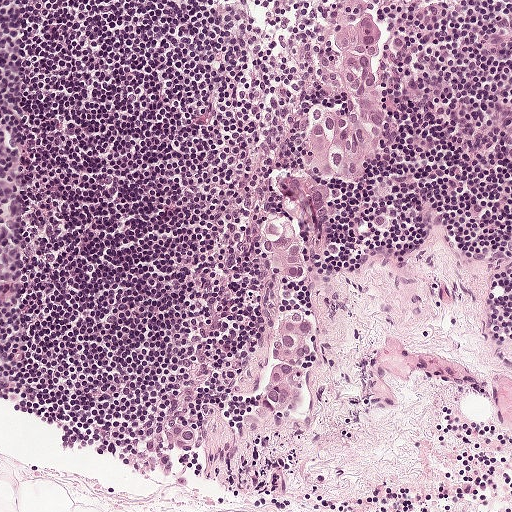
H&E-stained section of a sentinel lymph node (breast cancer), from a whole-slide image, viewed at about 10×: the field is about 0.5 mm across.
Tumour region outline (a closed clockwise path, crop pixels): (373, 11), (385, 30), (374, 62), (382, 148), (368, 180), (333, 195), (337, 227), (329, 243), (281, 291), (283, 306), (310, 321), (308, 370), (291, 414), (273, 417), (259, 401), (270, 351), (260, 237), (280, 210), (277, 182), (300, 170), (314, 94), (326, 85), (328, 28).
The annotated tumour makes up about 10% of the crop.